Question: 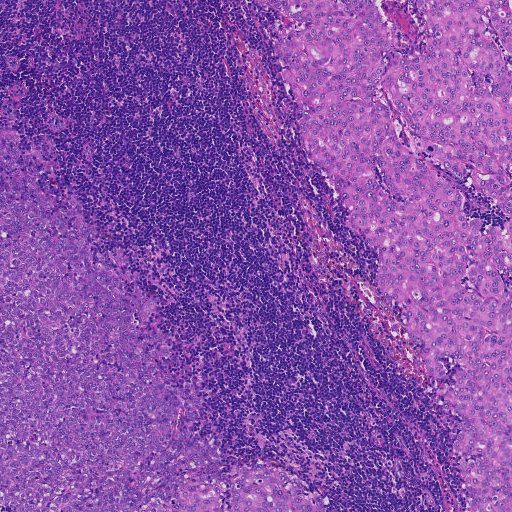
About what magnification does this crop show?

Choices:
 (A) about 20×
 (B) about 40×
 (C) about 5×
 (D) about 2.5×
 (E) about 10×

Answer: (C) about 5×
This is a crop of a whole-slide image: an H&E-stained breast-cancer sentinel lymph node section at roughly 5× magnification (the crop spans about 0.93 mm).
Outlines of two tumour regions, largest first (closed clockwise paths, crop pixels): region 1: (511, 0), (511, 511), (463, 511), (447, 450), (460, 416), (438, 406), (440, 383), (406, 318), (385, 312), (375, 291), (378, 254), (304, 154), (272, 39), (279, 11), (253, 1); region 2: (0, 126), (18, 134), (52, 192), (94, 224), (95, 250), (124, 250), (126, 268), (156, 299), (154, 326), (173, 346), (174, 381), (193, 386), (198, 412), (222, 432), (222, 469), (276, 466), (323, 506), (0, 511).
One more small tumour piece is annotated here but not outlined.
About 50% of the image area is annotated as tumour.